This is a crop of a whole-slide image: an H&E-stained breast-cancer sentinel lymph node section at roughly 2.5× magnification (the crop spans about 2.0 mm).
Image:
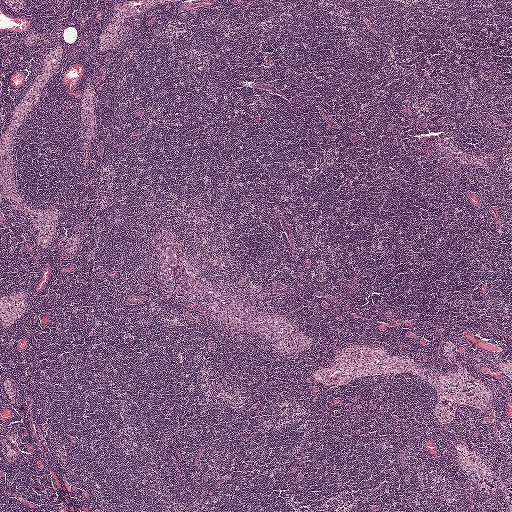
Question:
Show where the tumour is in this image.
Answer:
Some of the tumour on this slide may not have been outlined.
Metastatic tumour outline, simplified to 9 points and listed clockwise in crop pixels (x, y): (166, 247), (170, 247), (174, 251), (176, 258), (176, 263), (174, 264), (167, 263), (163, 258), (163, 252).
Under 5% of the image area is annotated as tumour.